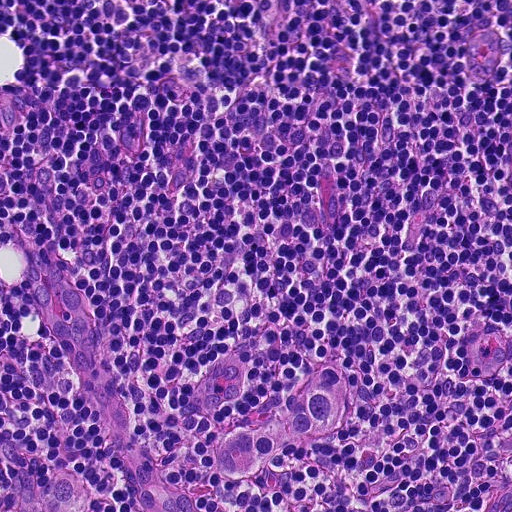
A 0.23-mm field of an H&E-stained sentinel lymph node from a breast-cancer patient (whole-slide image), shown at about 20×.
One metastatic tumour region; its boundary, reduced to 13 corners and listed clockwise: (320, 370), (350, 374), (361, 404), (348, 432), (319, 446), (286, 448), (258, 462), (241, 487), (213, 467), (217, 436), (248, 428), (268, 404), (296, 392).
About 5% of this field is tumour.